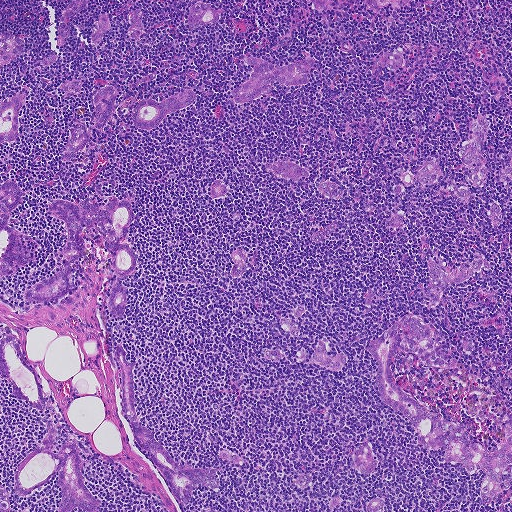
This is a crop of a whole-slide image: an H&E-stained breast-cancer sentinel lymph node section at roughly 5× magnification (the crop spans about 0.93 mm).
Question: Trace the edge of each tumour region in this crop, as (x, y) pixel points.
Answer: Outlines of the eight largest metastatic tumour regions, each a closed clockwise path in crop pixels (x, y), largest first: region 1: (403, 315), (411, 315), (426, 320), (434, 343), (449, 361), (440, 368), (432, 366), (398, 345), (389, 365), (396, 382), (440, 419), (463, 425), (485, 449), (500, 445), (504, 429), (511, 423), (511, 477), (506, 492), (485, 504), (480, 498), (485, 472), (477, 468), (471, 477), (462, 464), (449, 463), (444, 449), (423, 448), (400, 412), (378, 396), (377, 364), (368, 350), (371, 341); region 2: (110, 196), (116, 197), (131, 204), (134, 216), (120, 243), (131, 249), (136, 260), (133, 271), (120, 283), (129, 292), (123, 316), (117, 317), (109, 308), (114, 278), (110, 253), (101, 246), (102, 234), (94, 225), (88, 224), (80, 233), (85, 251), (69, 269), (74, 288), (71, 293), (50, 303), (25, 301), (26, 290), (54, 276), (62, 266), (54, 256), (66, 242), (68, 229), (61, 219), (49, 215), (50, 203), (62, 200), (78, 204), (87, 200), (100, 207), (109, 202); region 3: (51, 424), (56, 437), (52, 451), (58, 454), (62, 444), (69, 441), (75, 444), (86, 486), (101, 500), (98, 511), (84, 511), (82, 508), (75, 508), (68, 511), (58, 511), (62, 491), (59, 485), (59, 470), (47, 484), (28, 496), (15, 490), (16, 471), (40, 443); region 4: (120, 344), (126, 349), (126, 361), (136, 361), (133, 395), (139, 423), (150, 430), (157, 443), (178, 465), (221, 469), (212, 475), (218, 486), (211, 489), (198, 484), (188, 502), (181, 503), (175, 500), (161, 475), (137, 449), (133, 428), (120, 411), (121, 385), (115, 357); region 5: (250, 55), (278, 66), (312, 60), (313, 65), (309, 69), (307, 76), (309, 83), (303, 86), (288, 85), (275, 81), (269, 85), (270, 92), (244, 103), (235, 103), (230, 91), (249, 81), (253, 75), (253, 68), (247, 64), (244, 58); region 6: (8, 335), (14, 336), (19, 341), (26, 359), (38, 374), (46, 398), (46, 405), (43, 410), (31, 407), (28, 401), (15, 397), (11, 392), (12, 380), (0, 373), (0, 338), (2, 336); region 7: (14, 181), (20, 192), (22, 199), (10, 213), (7, 225), (16, 233), (20, 246), (30, 253), (30, 260), (19, 266), (10, 275), (0, 278), (0, 185); region 8: (484, 114), (490, 120), (490, 126), (481, 146), (485, 174), (482, 188), (475, 188), (470, 184), (458, 152), (460, 145), (472, 138), (470, 127), (472, 120), (477, 115).
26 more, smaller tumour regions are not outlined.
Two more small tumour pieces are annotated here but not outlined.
Tumour covers about 15% of the frame.